Question: 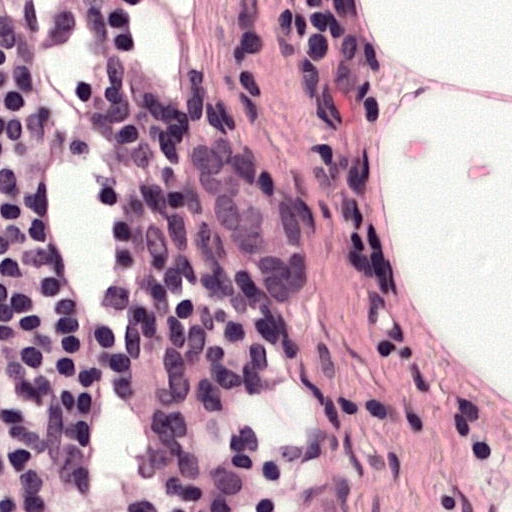
At roughly what magnification is this field shown?

Choices:
 (A) about 40×
 (B) about 20×
 (C) about 2.5×
 (D) about 5×
 (E) about 10×

Answer: (A) about 40×
A 0.12-mm field of an H&E-stained sentinel lymph node from a breast-cancer patient (whole-slide image), shown at about 40×.
Two metastatic tumour regions, each outlined as a closed clockwise path in crop pixels (x, y), largest first: region 1: (193, 123), (241, 135), (312, 184), (314, 294), (273, 328), (219, 268), (190, 198); region 2: (324, 489), (332, 511), (302, 511).
About 5% of the image area is annotated as tumour.